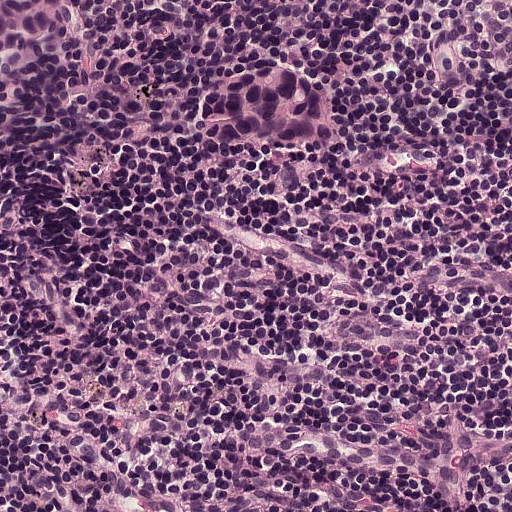
Lymph node section stained with H&E, from a whole-slide image of a breast-cancer sentinel node. Magnification about 20×, about 0.25 mm across the frame.
Outlines of two tumour regions, largest first (closed clockwise paths, crop pixels): region 1: (228, 62), (318, 77), (343, 90), (354, 106), (369, 155), (330, 176), (262, 174), (234, 163), (221, 132), (192, 113), (200, 83), (215, 66); region 2: (0, 0), (84, 0), (86, 21), (82, 38), (63, 66), (37, 81), (28, 81), (0, 65).
Tumour covers about 10% of the frame.